Image:
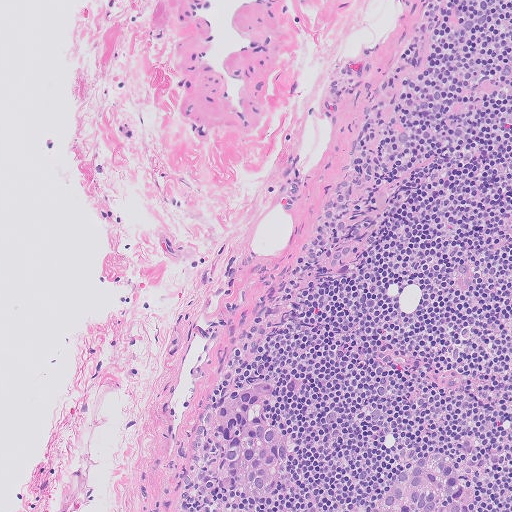
H&E-stained section of a sentinel lymph node (breast cancer), from a whole-slide image, viewed at about 10×: the field is about 0.51 mm across.
Question:
Describe where the metastatic carcinoma lies in this crop.
Answer:
Outlines of two tumour regions, largest first (closed clockwise paths, crop pixels): region 1: (255, 380), (270, 380), (278, 388), (266, 412), (289, 426), (291, 456), (288, 468), (271, 492), (260, 500), (246, 500), (234, 494), (222, 486), (212, 472), (212, 458), (198, 434), (198, 420), (217, 395), (229, 387); region 2: (445, 452), (461, 466), (467, 479), (473, 492), (472, 505), (475, 511), (333, 511), (359, 509), (371, 504), (407, 460), (420, 453).
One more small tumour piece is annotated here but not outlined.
About 5% of this field is tumour.